H&E-stained section of a sentinel lymph node (breast cancer), from a whole-slide image, viewed at about 20×: the field is about 0.23 mm across.
Image:
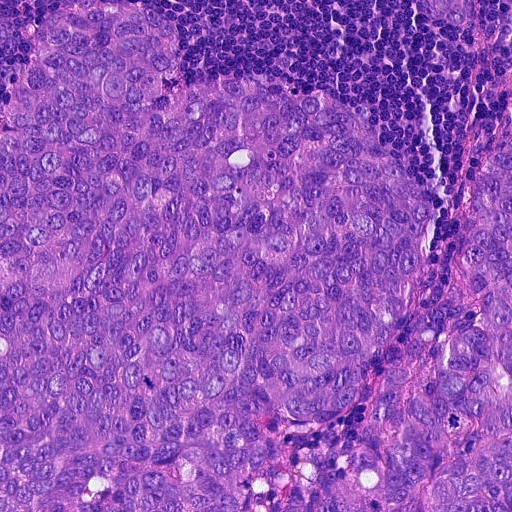
Question:
Describe where the metastatic carcinoma lies in this crop.
Answer:
Outlines of two tumour regions, largest first (closed clockwise paths, crop pixels): region 1: (94, 0), (145, 4), (178, 42), (178, 88), (231, 74), (312, 83), (381, 128), (426, 192), (435, 216), (408, 318), (368, 358), (353, 409), (278, 432), (288, 458), (258, 500), (283, 508), (326, 477), (441, 298), (507, 94), (511, 511), (0, 511), (0, 114), (46, 20); region 2: (424, 0), (479, 0), (478, 19), (454, 25), (432, 13).
About 80% of the image area is annotated as tumour.